Question: 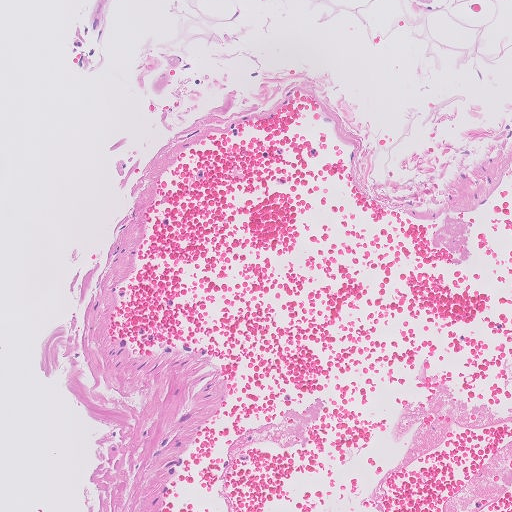
Which magnification is this H&E lymph node field most likely shown at?

Choices:
 (A) about 10×
 (B) about 20×
 (C) about 5×
 (D) about 40×
 (E) about 2.5×

Answer: (A) about 10×
Lymph node section stained with H&E, from a whole-slide image of a breast-cancer sentinel node. Magnification about 10×, about 0.51 mm across the frame.